H&E-stained section of a sentinel lymph node (breast cancer), from a whole-slide image, viewed at about 10×: the field is about 0.5 mm across.
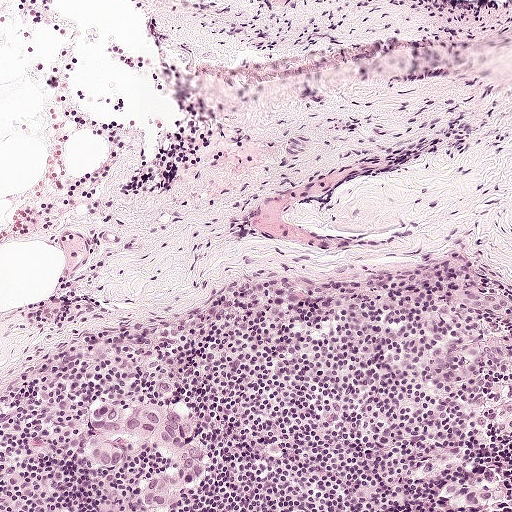
Outlines of four tumour regions, largest first (closed clockwise paths, crop pixels): region 1: (94, 398), (164, 403), (186, 412), (208, 453), (204, 481), (156, 511), (146, 508), (137, 499), (138, 495), (148, 479), (167, 465), (165, 453), (140, 443), (112, 472), (94, 470), (84, 462), (79, 448), (79, 440), (84, 433), (84, 415); region 2: (471, 339), (496, 341), (502, 346), (502, 356), (490, 368), (467, 382), (449, 383), (430, 380), (425, 370), (430, 359); region 3: (492, 465), (496, 474), (498, 475), (501, 496), (498, 500), (482, 506), (462, 506), (450, 504), (444, 499), (441, 489), (448, 481), (471, 480), (479, 476), (484, 466); region 4: (454, 287), (480, 289), (511, 298), (511, 322), (498, 318), (484, 310), (472, 308), (453, 294).
The annotated tumour makes up about 5% of the crop.